Question: 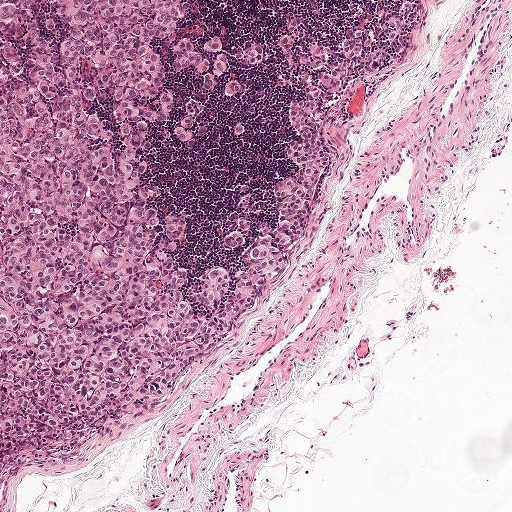
Lymph node section stained with H&E, from a whole-slide image of a breast-cancer sentinel node. Magnification about 5×, about 1 mm across the frame.
About how much of this crop is taken up by metastatic carcinoma?

Choices:
 (A) about 10% to 20%
 (B) about 25% to 45%
 (C) about 5% or less
 (D) none: no tumour is outlined
 (E) about 50% or more

Answer: (B) about 25% to 45%
About 40% of the field is tumour.
Two metastatic tumour regions, each outlined as a closed clockwise path in crop pixels (x, y), largest first: region 1: (0, 0), (191, 0), (202, 26), (264, 49), (195, 141), (151, 148), (187, 222), (185, 300), (208, 268), (243, 272), (276, 222), (286, 16), (336, 44), (413, 12), (412, 49), (335, 99), (333, 181), (280, 285), (146, 411), (7, 470), (0, 505); region 2: (236, 218), (246, 218), (249, 222), (248, 233), (236, 251), (224, 253), (216, 243), (216, 236), (231, 228), (236, 222).